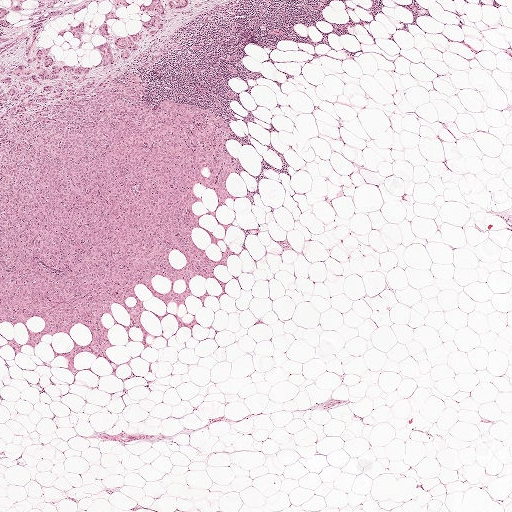
Lymph node section stained with H&E, from a whole-slide image of a breast-cancer sentinel node. Magnification about 2.5×, about 2.0 mm across the frame.
Three metastatic tumour regions, each outlined as a closed clockwise path in crop pixels (x, y), largest first: region 1: (37, 0), (102, 0), (36, 40), (82, 82), (134, 74), (147, 102), (226, 120), (247, 170), (224, 183), (254, 204), (225, 198), (224, 235), (196, 183), (198, 221), (223, 238), (192, 238), (218, 260), (251, 234), (246, 249), (213, 267), (220, 301), (213, 278), (189, 280), (203, 305), (134, 287), (190, 331), (143, 310), (142, 349), (103, 315), (116, 376), (54, 358), (90, 345), (84, 323), (32, 346), (43, 318), (1, 323), (0, 6), (23, 6), (15, 25); region 2: (109, 0), (129, 2), (128, 6), (116, 8), (118, 21), (106, 16), (110, 28), (121, 36), (138, 31), (141, 18), (149, 17), (138, 11), (144, 2), (202, 0), (166, 9), (157, 34), (143, 39), (124, 60), (102, 65), (97, 64), (98, 51), (89, 46), (104, 42), (103, 36), (83, 33), (83, 44), (77, 48), (77, 37), (67, 30), (62, 36), (57, 32), (82, 22), (88, 31), (99, 33); region 3: (0, 333), (4, 336), (11, 339), (13, 337), (15, 340), (20, 344), (20, 347), (20, 352), (16, 354), (15, 354), (14, 352), (13, 351), (11, 347), (8, 345), (4, 346), (0, 349), (0, 344), (7, 340), (0, 335).
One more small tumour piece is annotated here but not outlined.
About 20% of this field is tumour.